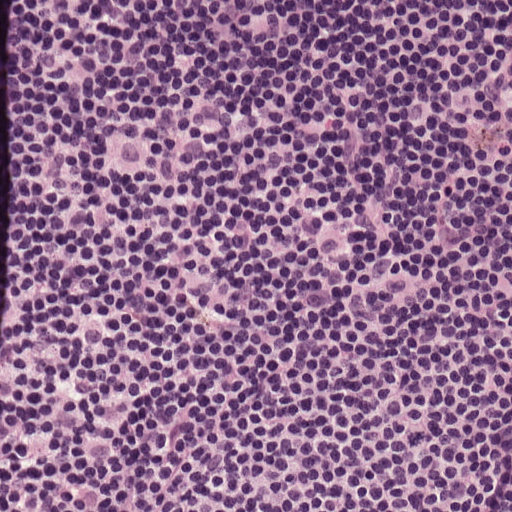
H&E-stained section of a sentinel lymph node (breast cancer), from a whole-slide image, viewed at about 20×: the field is about 0.25 mm across.